Image:
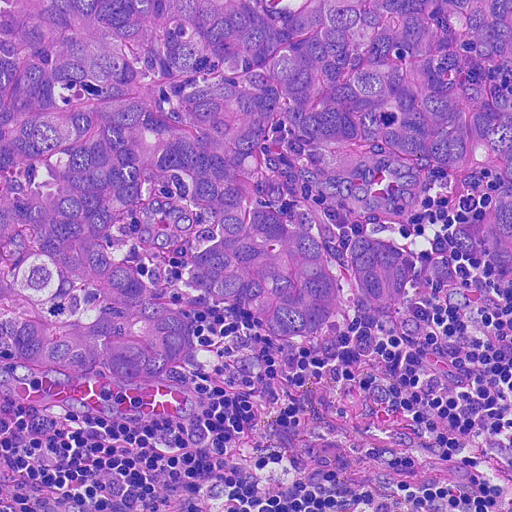
Lymph node section stained with H&E, from a whole-slide image of a breast-cancer sentinel node. Magnification about 20×, about 0.23 mm across the frame.
Question:
Where is the metastatic tumour in this field?
Answer:
Metastatic tumour outline, simplified to 24 points and listed clockwise in crop pixels (x, y): (0, 0), (511, 0), (511, 261), (473, 240), (505, 182), (484, 164), (479, 182), (430, 175), (406, 218), (355, 216), (368, 238), (414, 257), (412, 282), (374, 313), (354, 290), (330, 333), (280, 343), (222, 298), (199, 308), (188, 330), (193, 378), (179, 389), (82, 376), (0, 383).
The annotated tumour makes up about 60% of the crop.